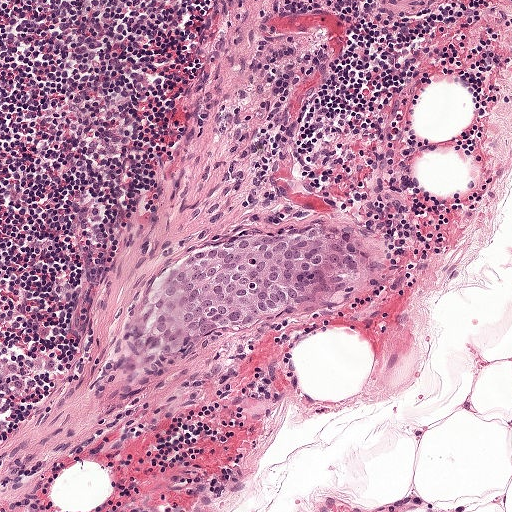
A 0.5-mm field of an H&E-stained sentinel lymph node from a breast-cancer patient (whole-slide image), shown at about 10×.
Question: Show where the tumour is in this image.
Answer: The outlined metastatic tumour's edge, as a closed clockwise path of 14 points: (343, 222), (359, 229), (365, 246), (342, 289), (276, 319), (224, 331), (182, 351), (165, 366), (132, 368), (135, 330), (185, 260), (224, 248), (260, 231), (302, 234).
About 5% of the image area is annotated as tumour.